This is a crop of a whole-slide image: an H&E-stained breast-cancer sentinel lymph node section at roughly 20× magnification (the crop spans about 0.25 mm).
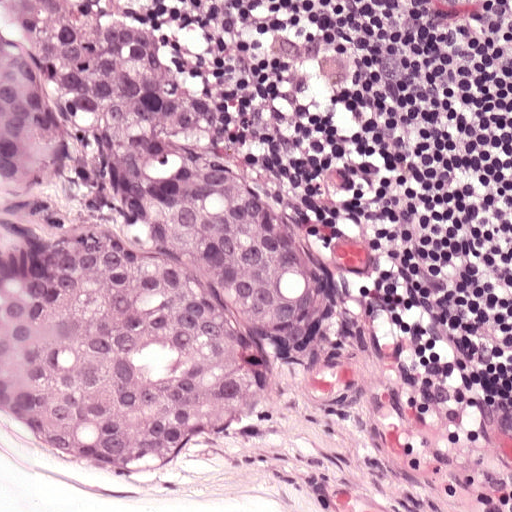
Metastatic tumour outline, simplified to 20 points and listed clockwise in crop pixels (x, y): (0, 0), (112, 0), (163, 49), (206, 144), (294, 198), (325, 238), (338, 286), (321, 334), (273, 352), (263, 400), (234, 444), (136, 470), (0, 433), (0, 269), (86, 240), (147, 234), (96, 154), (34, 98), (48, 179), (0, 182).
About 40% of this field is tumour.